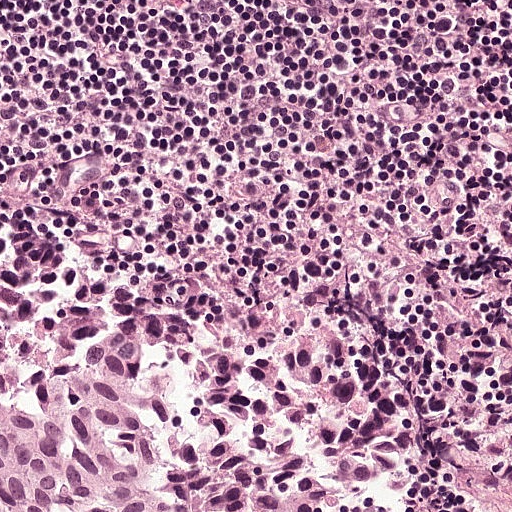
A 0.25-mm field of an H&E-stained sentinel lymph node from a breast-cancer patient (whole-slide image), shown at about 20×.
The outlined metastatic tumour's edge, as a closed clockwise path of 11 points: (0, 253), (94, 262), (138, 287), (171, 282), (242, 300), (351, 358), (406, 420), (407, 453), (385, 487), (421, 511), (0, 511).
Tumour covers about 30% of the frame.